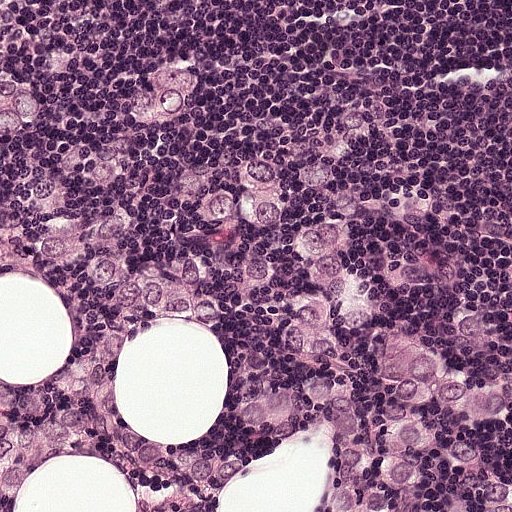
A 0.25-mm field of an H&E-stained sentinel lymph node from a breast-cancer patient (whole-slide image), shown at about 20×.
Question: Is any metastatic breast cancer visible in this crop?
Answer: Yes.
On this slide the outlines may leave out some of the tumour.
The outlined metastatic tumour's edge, as a closed clockwise path of 24 points: (0, 0), (50, 0), (76, 94), (193, 182), (292, 197), (330, 220), (415, 340), (489, 394), (511, 511), (313, 511), (340, 437), (317, 418), (238, 478), (222, 511), (132, 511), (114, 468), (76, 456), (28, 476), (18, 511), (0, 511), (0, 375), (62, 370), (70, 296), (0, 276).
The outline encloses a non-tumour hole of about 10% of the region's area.
About 50% of the image area is annotated as tumour.